A 2.0-mm field of an H&E-stained sentinel lymph node from a breast-cancer patient (whole-slide image), shown at about 2.5×.
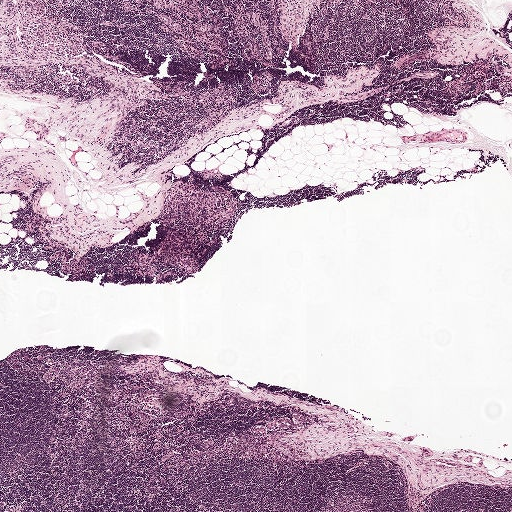
Question: Where is the metastatic tumour in this field?
Answer: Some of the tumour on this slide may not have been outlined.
Metastatic tumour outline, simplified to 17 points and listed clockwise in crop pixels (x, y): (292, 414), (299, 414), (310, 420), (305, 422), (305, 425), (302, 427), (289, 426), (277, 430), (268, 430), (264, 432), (253, 431), (251, 428), (254, 425), (263, 424), (274, 417), (286, 416), (292, 419).
Under 5% of the image area is annotated as tumour.